Question: 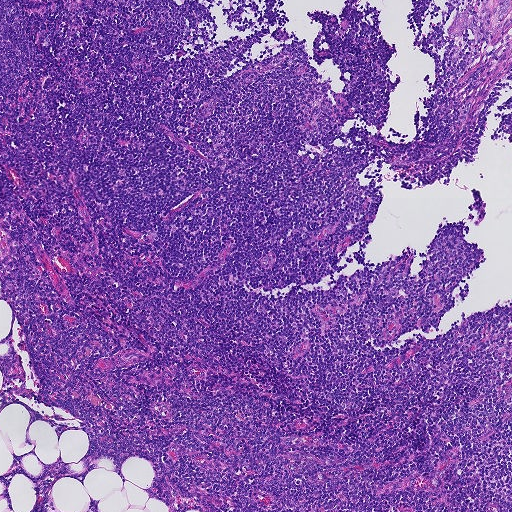
This is a crop of a whole-slide image: an H&E-stained breast-cancer sentinel lymph node section at roughly 5× magnification (the crop spans about 0.93 mm).
About how much of this crop is taken up by metastatic carcinoma?

Choices:
 (A) about 10% to 20%
 (B) about 25% to 45%
 (C) about 5% or less
 (D) none: no tumour is outlined
 (E) about 50% or more

Answer: (C) about 5% or less
Under 5% of the field is tumour.
Metastatic tumour outline, simplified to 16 points and listed clockwise in crop pixels (x, y): (477, 0), (511, 0), (511, 24), (486, 43), (474, 44), (471, 31), (466, 29), (462, 39), (456, 42), (451, 40), (445, 30), (448, 27), (458, 13), (469, 11), (469, 17), (472, 16).